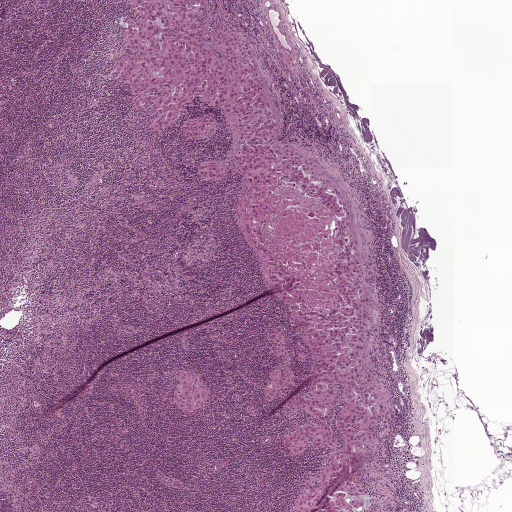
Lymph node section stained with H&E, from a whole-slide image of a breast-cancer sentinel node. Magnification about 2.5×, about 2.0 mm across the frame.
Outlines of five tumour regions, largest first (closed clockwise paths, crop pixels): region 1: (127, 0), (210, 0), (200, 35), (229, 78), (213, 36), (226, 24), (268, 78), (284, 146), (345, 182), (371, 284), (367, 358), (389, 404), (364, 459), (369, 511), (290, 511), (333, 451), (309, 443), (291, 456), (282, 438), (308, 422), (332, 424), (344, 444), (332, 423), (282, 400), (311, 395), (314, 360), (236, 212), (236, 119), (199, 96), (191, 115), (153, 132), (155, 116), (135, 111), (129, 86), (107, 72), (119, 22), (134, 11); region 2: (182, 371), (194, 371), (200, 373), (210, 389), (210, 402), (207, 407), (196, 413), (190, 413), (178, 410), (175, 405), (172, 393); region 3: (278, 327), (282, 327), (285, 337), (290, 368), (293, 376), (291, 382), (282, 390), (286, 396), (282, 398), (277, 396), (269, 402), (265, 398), (265, 392), (273, 383), (270, 377), (279, 362), (270, 355), (273, 343), (268, 340), (268, 334); region 4: (210, 113), (216, 116), (216, 122), (196, 138), (190, 139), (181, 131), (182, 125), (187, 120); region 5: (209, 160), (221, 162), (226, 166), (226, 172), (223, 177), (217, 180), (205, 179), (199, 176), (196, 170), (197, 164).
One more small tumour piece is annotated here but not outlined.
About 20% of the image area is annotated as tumour.